A 0.5-mm field of an H&E-stained sentinel lymph node from a breast-cancer patient (whole-slide image), shown at about 10×.
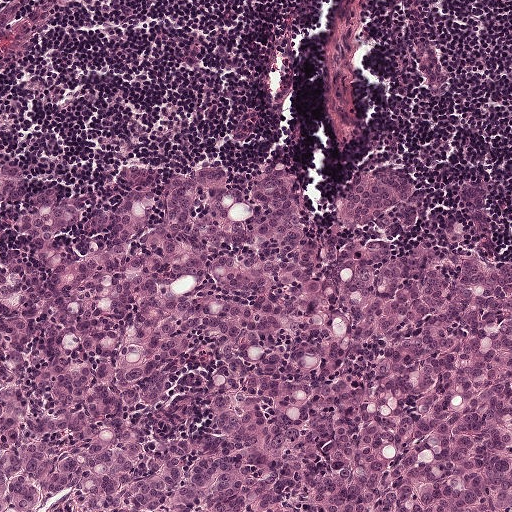
The outlined metastatic tumour's edge, as a closed clockwise path of 15 points: (0, 148), (50, 183), (112, 199), (134, 166), (279, 169), (319, 212), (360, 174), (405, 170), (444, 203), (460, 188), (480, 191), (494, 250), (511, 240), (511, 511), (0, 511).
About 65% of this field is tumour.